Question: 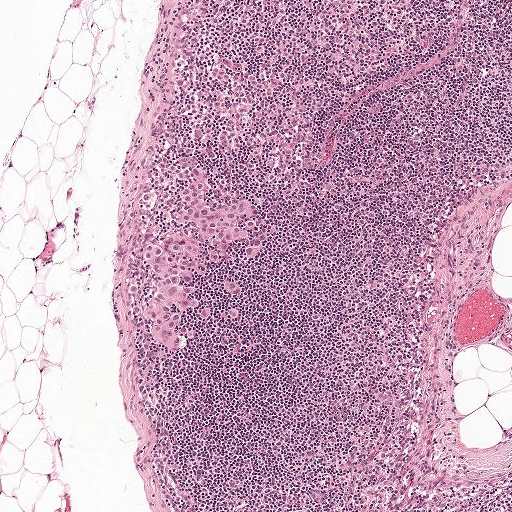
Lymph node section stained with H&E, from a whole-slide image of a breast-cancer sentinel node. Magnification about 5×, about 1 mm across the frame.
What fraction of the image area is metastatic tumour?

Choices:
 (A) about 50% or more
 (B) about 25% to 45%
 (C) about 5% or less
 (D) none: no tumour is outlined
 (E) about 10% to 20%

Answer: (C) about 5% or less
Two metastatic tumour regions, each outlined as a closed clockwise path in crop pixels (x, y), largest first: region 1: (170, 151), (191, 154), (208, 199), (242, 195), (252, 204), (251, 230), (262, 248), (254, 260), (234, 241), (223, 260), (186, 284), (204, 309), (192, 315), (180, 308), (176, 321), (185, 334), (176, 348), (166, 350), (149, 339), (136, 311), (137, 296), (150, 285), (138, 251), (175, 227); region 2: (226, 282), (232, 283), (240, 286), (242, 290), (242, 292), (241, 293), (240, 293), (230, 293), (224, 292), (222, 290), (223, 285).
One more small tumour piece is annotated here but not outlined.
About 5% of the field is tumour.